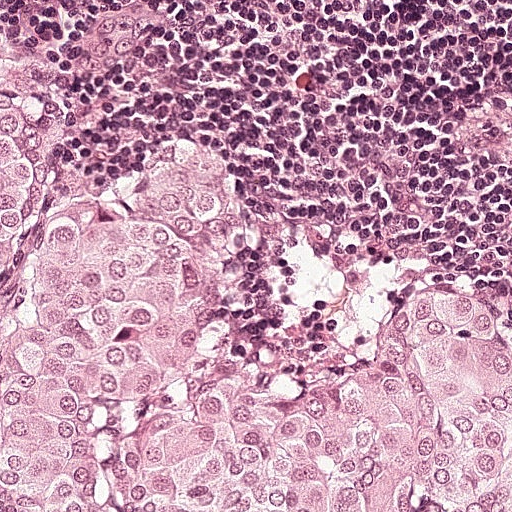
H&E-stained section of a sentinel lymph node (breast cancer), from a whole-slide image, viewed at about 20×: the field is about 0.25 mm across.
Metastatic tumour outline, simplified to 20 points and listed clockwise in crop pixels (x, y): (0, 0), (3, 64), (37, 82), (60, 130), (46, 198), (105, 190), (131, 142), (205, 147), (236, 218), (214, 310), (256, 372), (293, 384), (362, 372), (396, 332), (402, 284), (418, 261), (458, 284), (510, 341), (511, 511), (0, 511).
The annotated tumour makes up about 50% of the crop.